This is a crop of a whole-slide image: an H&E-stained breast-cancer sentinel lymph node section at roughly 20× magnification (the crop spans about 0.25 mm).
Image:
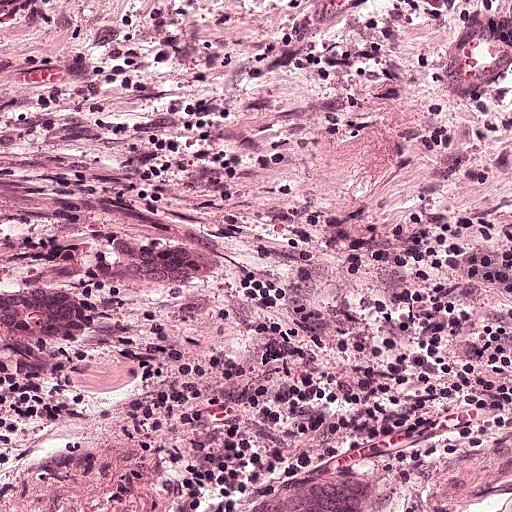
Question:
Where is the metastatic tumour in this field?
Answer:
Outlines of two tumour regions, largest first (closed clockwise paths, crop pixels): region 1: (0, 159), (88, 180), (238, 257), (255, 292), (252, 307), (193, 365), (6, 397); region 2: (309, 468), (352, 470), (374, 478), (383, 485), (388, 485), (389, 498), (385, 511), (264, 511), (272, 485).
The annotated tumour makes up about 20% of the crop.